A 0.25-mm field of an H&E-stained sentinel lymph node from a breast-cancer patient (whole-slide image), shown at about 20×.
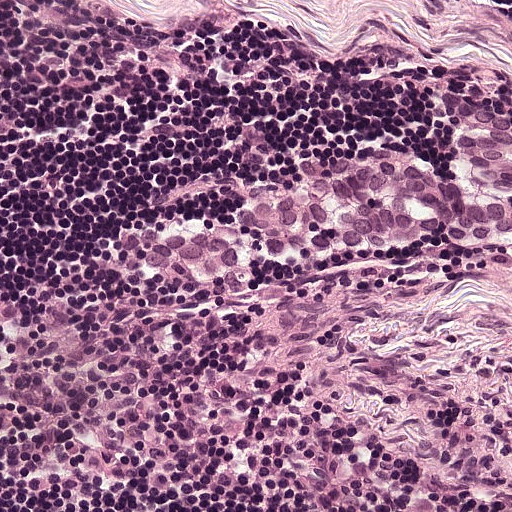
This field holds annotated metastatic tumour.
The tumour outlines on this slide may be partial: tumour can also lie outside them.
Metastatic tumour outline, simplified to 21 points and listed clockwise in crop pixels (x, y): (511, 129), (511, 238), (456, 237), (428, 228), (333, 257), (258, 258), (222, 280), (188, 266), (140, 268), (123, 242), (122, 232), (144, 220), (223, 214), (259, 181), (290, 174), (308, 155), (347, 158), (406, 148), (450, 170), (458, 167), (454, 134).
The annotated tumour makes up about 10% of the crop.